A 0.93-mm field of an H&E-stained sentinel lymph node from a breast-cancer patient (whole-slide image), shown at about 5×.
Image:
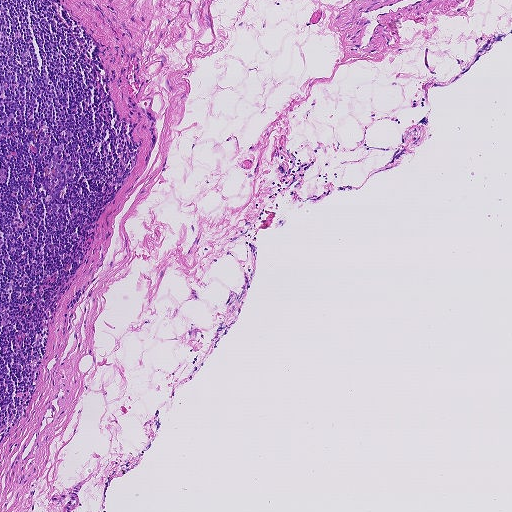
Question:
Is there metastatic carcinoma in this field?
Answer:
No. No metastatic tumour is outlined in this field.